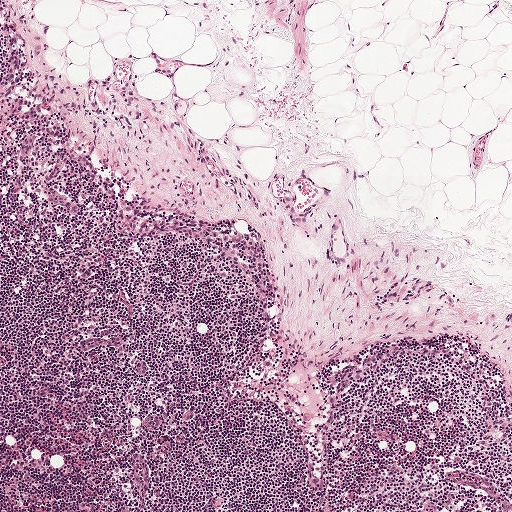
H&E-stained section of a sentinel lymph node (breast cancer), from a whole-slide image, viewed at about 5×: the field is about 1 mm across.
Question: Does this lymph node field contain metastatic tumour?
Answer: No. No metastatic tumour is outlined in this field.